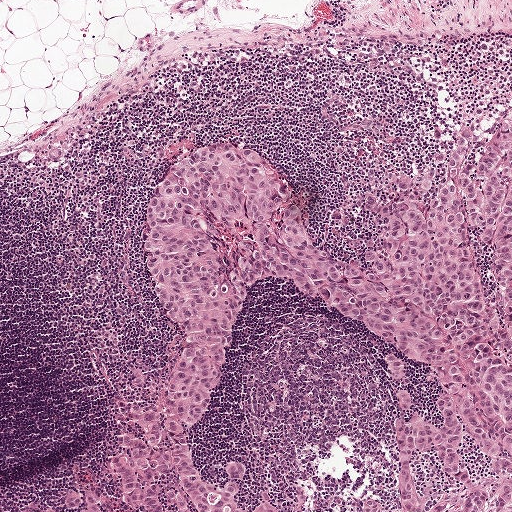
H&E-stained section of a sentinel lymph node (breast cancer), from a whole-slide image, viewed at about 5×: the field is about 1 mm across.
Tumour region outline (a closed clockwise path, crop pixels): (511, 102), (511, 511), (47, 511), (55, 493), (118, 455), (120, 465), (124, 400), (165, 382), (179, 348), (134, 233), (140, 197), (171, 155), (254, 143), (316, 231), (356, 255), (325, 207), (421, 166), (421, 134).
Tumour covers about 50% of the frame.